Question: 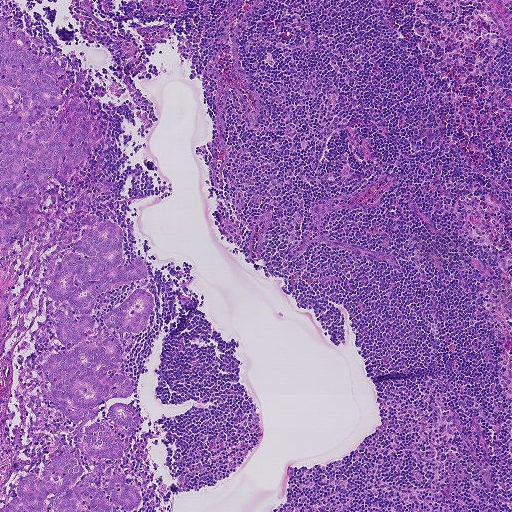
H&E-stained section of a sentinel lymph node (breast cancer), from a whole-slide image, viewed at about 5×: the field is about 0.93 mm across.
About how much of this crop is taken up by metastatic carcinoma?

Choices:
 (A) about 25% to 45%
 (B) none: no tumour is outlined
 (C) about 50% or more
 (D) about 10% to 20%
 (E) about 5% or less

Answer: (D) about 10% to 20%
About 20% of the field is tumour.
Metastatic tumour outline, simplified to 24 points and listed clockwise in crop pixels (x, y): (0, 0), (67, 56), (71, 81), (86, 67), (87, 102), (109, 123), (102, 140), (116, 143), (96, 181), (118, 185), (82, 217), (116, 224), (123, 266), (138, 255), (148, 272), (95, 307), (102, 315), (139, 287), (153, 301), (121, 359), (140, 424), (120, 472), (140, 499), (0, 511).